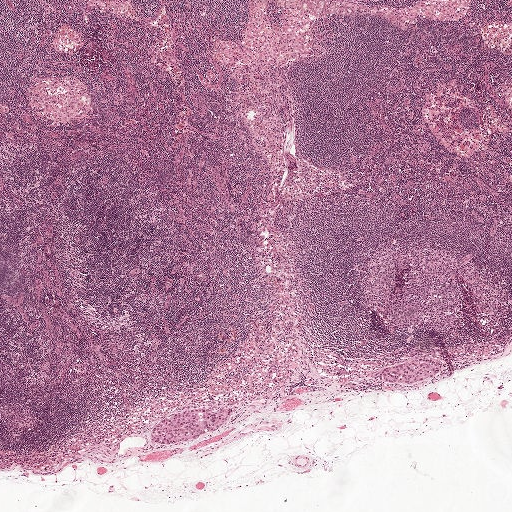
H&E-stained section of a sentinel lymph node (breast cancer), from a whole-slide image, viewed at about 2.5×: the field is about 2.0 mm across.
Question: Where is the metastatic tumour in this field?
Answer: Two metastatic tumour regions, each outlined as a closed clockwise path in crop pixels (x, y), largest first: region 1: (226, 404), (232, 405), (231, 413), (224, 427), (210, 436), (168, 443), (158, 442), (150, 437), (149, 429), (152, 422), (179, 409), (193, 405), (215, 408); region 2: (412, 358), (428, 359), (440, 363), (442, 371), (433, 380), (412, 388), (391, 386), (375, 376), (374, 372), (378, 367).
Tumour covers under 5% of the frame.